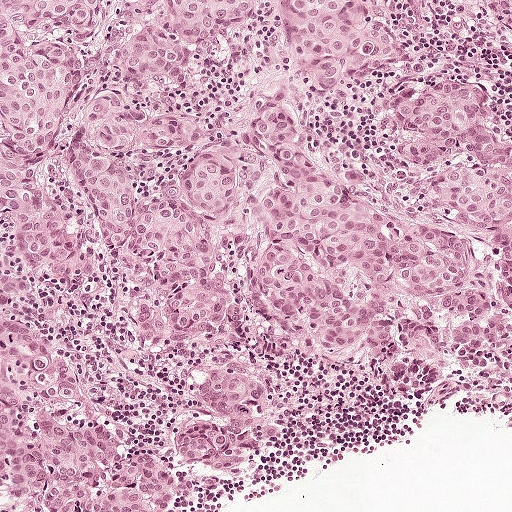
A 0.5-mm field of an H&E-stained sentinel lymph node from a breast-cancer patient (whole-slide image), shown at about 10×.
Metastatic tumour is annotated in this field.
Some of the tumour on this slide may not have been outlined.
Tumour region outline (a closed clockwise path, crop pixels): (0, 0), (511, 0), (511, 411), (477, 408), (426, 380), (401, 392), (356, 385), (280, 356), (270, 452), (228, 482), (183, 490), (162, 511), (0, 511).
The annotated tumour makes up about 85% of the crop.